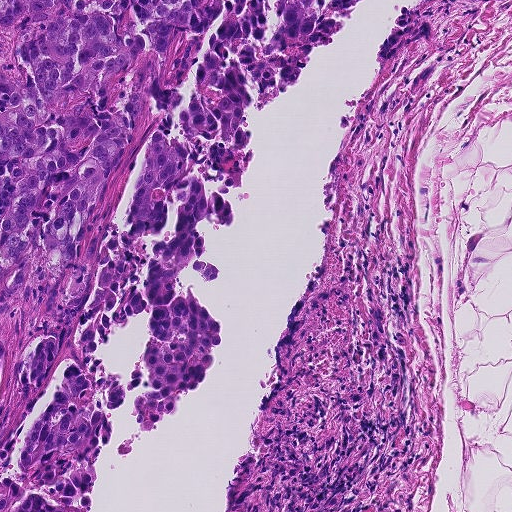
A 0.46-mm field of an H&E-stained sentinel lymph node from a breast-cancer patient (whole-slide image), shown at about 10×.
Tumour region outline (a closed clockwise path, crop pixels): (0, 0), (361, 0), (273, 102), (245, 106), (252, 156), (236, 190), (202, 181), (234, 224), (194, 224), (220, 275), (179, 276), (224, 341), (197, 389), (137, 430), (144, 390), (129, 389), (129, 374), (147, 311), (91, 354), (126, 386), (105, 415), (113, 429), (91, 511), (0, 511).
About 40% of this field is tumour.